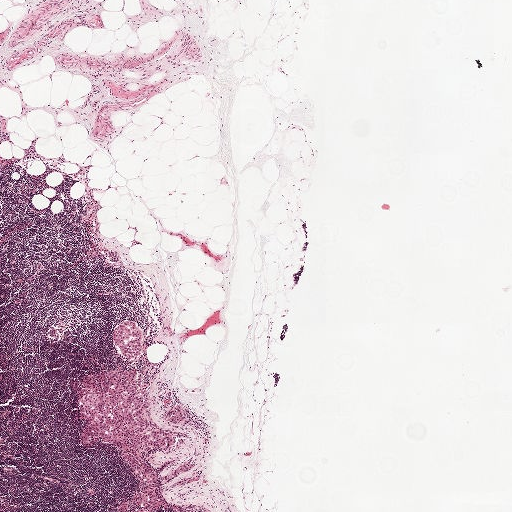
H&E-stained section of a sentinel lymph node (breast cancer), from a whole-slide image, viewed at about 2.5×: the field is about 2.0 mm across.
Outlines of four tumour regions, largest first (closed clockwise paths, crop pixels): region 1: (116, 369), (131, 371), (150, 402), (146, 414), (151, 423), (173, 439), (168, 447), (145, 449), (161, 500), (156, 511), (115, 511), (138, 493), (132, 470), (112, 445), (79, 445), (81, 430), (86, 423), (79, 415), (77, 400), (82, 388), (97, 384), (99, 377); region 2: (129, 321), (137, 325), (140, 330), (143, 341), (137, 358), (125, 359), (116, 348), (112, 333), (119, 323); region 3: (176, 406), (180, 408), (185, 414), (185, 417), (183, 421), (172, 424), (167, 422), (165, 416), (168, 410); region 4: (190, 459), (194, 466), (180, 477), (172, 477), (171, 474), (173, 469), (183, 462).
The annotated tumour makes up about 5% of the crop.